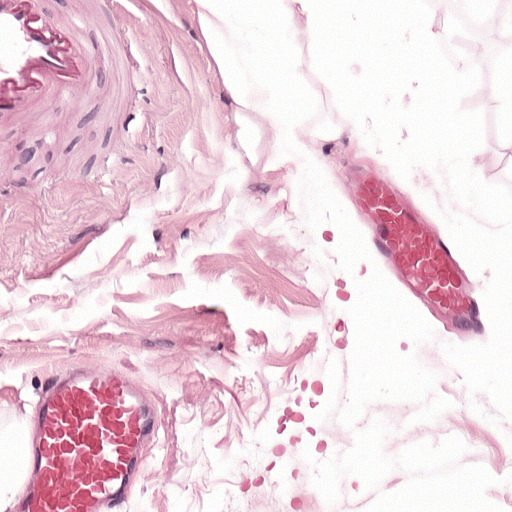
A 0.25-mm field of an H&E-stained sentinel lymph node from a breast-cancer patient (whole-slide image), shown at about 20×.